This is a crop of a whole-slide image: an H&E-stained breast-cancer sentinel lymph node section at roughly 10× magnification (the crop spans about 0.5 mm).
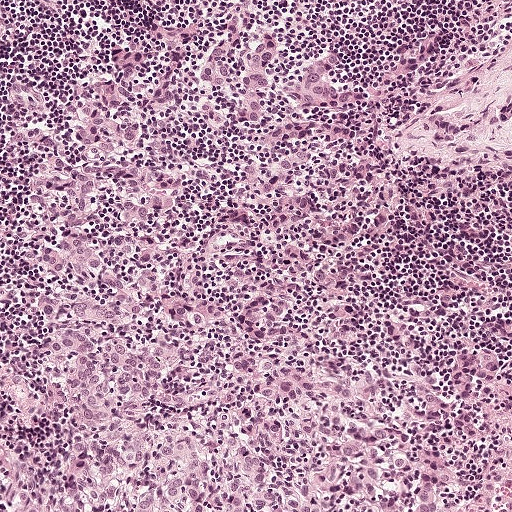
Two metastatic tumour regions, each outlined as a closed clockwise path in crop pixels (x, y), largest first: region 1: (225, 26), (291, 38), (289, 98), (304, 62), (345, 51), (335, 80), (392, 91), (403, 220), (359, 330), (396, 386), (391, 420), (418, 434), (424, 482), (442, 457), (443, 511), (10, 504), (20, 462), (66, 446), (15, 132), (84, 160), (91, 81), (201, 75); region 2: (511, 93), (511, 121), (501, 126), (497, 126), (491, 125), (489, 122), (489, 115), (491, 110), (497, 106), (502, 99), (508, 94).
About 60% of the image area is annotated as tumour.